Image:
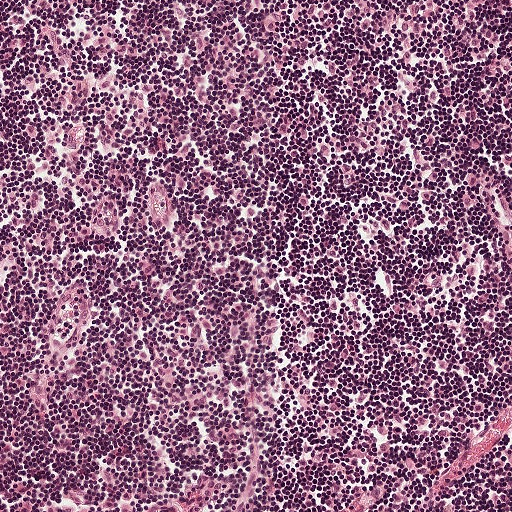
H&E-stained section of a sentinel lymph node (breast cancer), from a whole-slide image, viewed at about 10×: the field is about 0.5 mm across.
Question:
Is any metastatic breast cancer visible in this crop?
Answer:
No, this field holds no outlined metastasis.